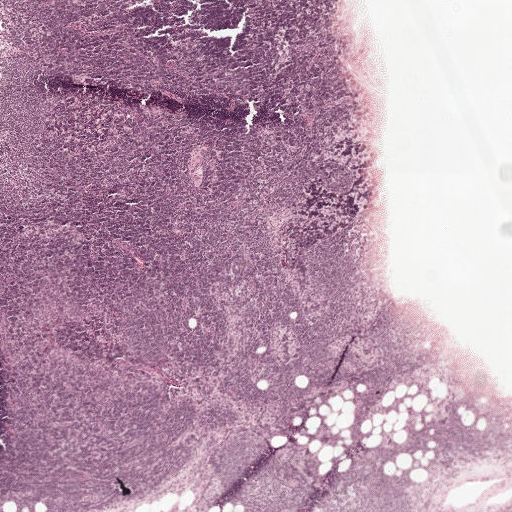
Lymph node section stained with H&E, from a whole-slide image of a breast-cancer sentinel node. Magnification about 2.5×, about 2.0 mm across the frame.